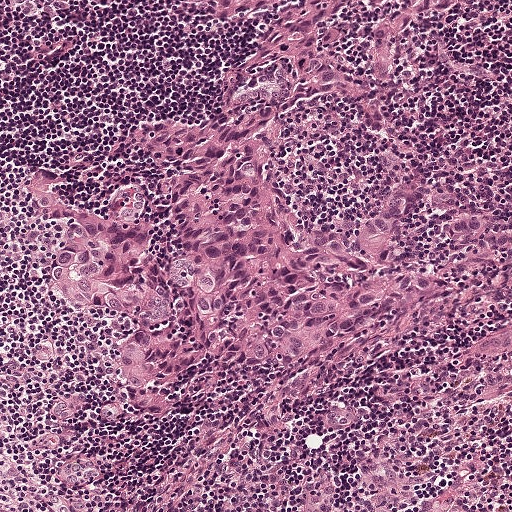
Lymph node section stained with H&E, from a whole-slide image of a breast-cancer sentinel node. Magnification about 10×, about 0.5 mm across the frame.
Question: Which parts of this field are metastatic tumour? Answer with the outline of each region, in pixels.
Answer: Metastatic tumour outline, simplified to 24 points and listed clockwise in crop pixels (x, y): (511, 0), (511, 266), (337, 347), (246, 372), (207, 368), (153, 423), (128, 411), (102, 359), (117, 322), (40, 290), (46, 228), (12, 203), (12, 190), (20, 171), (38, 170), (52, 194), (88, 210), (122, 130), (210, 111), (215, 76), (242, 46), (242, 31), (206, 12), (207, 1).
The annotated tumour makes up about 50% of the crop.

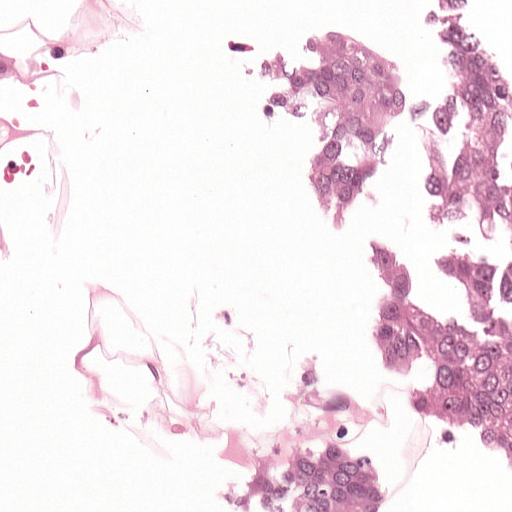
This is a crop of a whole-slide image: an H&E-stained breast-cancer sentinel lymph node section at roughly 20× magnification (the crop spans about 0.25 mm).
Question: Which parts of this field are metastatic tumour? Answer with the outline of each region, in pixels.
Answer: Tumour region outline (a closed clockwise path, crop pixels): (371, 0), (484, 0), (511, 42), (511, 492), (444, 456), (427, 425), (380, 472), (373, 511), (237, 511), (228, 495), (256, 454), (372, 440), (410, 414), (370, 330), (362, 234), (422, 224), (398, 140), (330, 234), (308, 216), (215, 48), (308, 20), (430, 94), (424, 58).
About 35% of the image area is annotated as tumour.

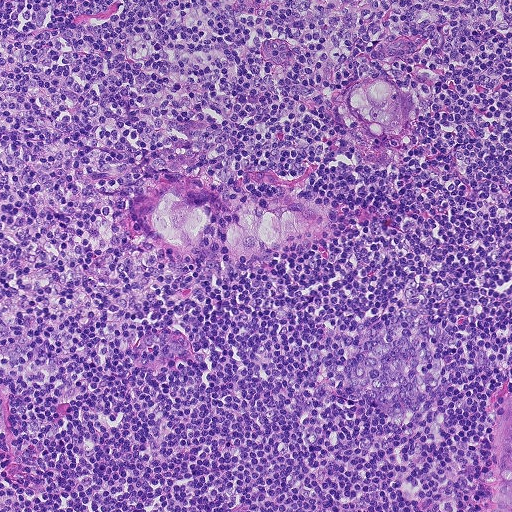
This is a crop of a whole-slide image: an H&E-stained breast-cancer sentinel lymph node section at roughly 10× magnification (the crop spans about 0.46 mm).
Question: Which parts of this field are metastatic tumour? Answer with the outline of each region, in pixels.
Answer: Boundaries of four metastatic tumour regions, simplified and listed clockwise, largest first: region 1: (170, 175), (198, 179), (212, 186), (215, 200), (215, 214), (210, 228), (192, 246), (179, 249), (165, 246), (144, 228), (138, 216), (139, 200), (146, 188); region 2: (246, 194), (260, 195), (272, 202), (285, 198), (313, 203), (324, 212), (323, 226), (313, 235), (272, 247), (248, 262), (236, 256), (229, 244), (226, 231); region 3: (376, 78), (394, 81), (408, 93), (412, 110), (409, 126), (395, 138), (378, 138), (361, 132), (349, 119), (342, 103), (347, 86); region 4: (511, 379), (511, 511), (492, 511), (493, 459), (500, 406), (507, 386).
About 5% of the image area is annotated as tumour.

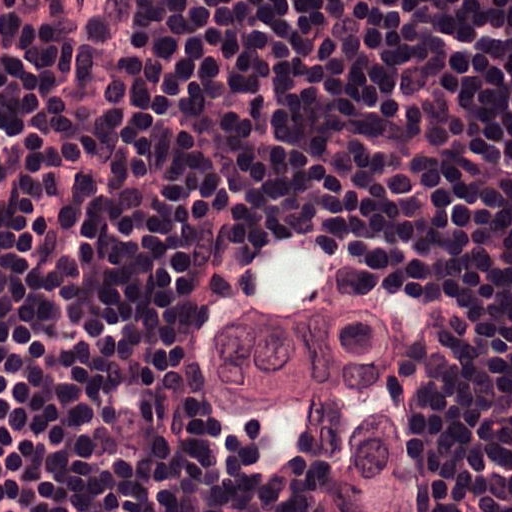
Lymph node section stained with H&E, from a whole-slide image of a breast-cancer sentinel node. Magnification about 40×, about 0.12 mm across the frame.
Question: Which parts of this field are metastatic tumour? Answer with the outline of each region, in pixels.
Answer: Tumour region outline (a closed clockwise path, crop pixels): (314, 263), (421, 316), (435, 448), (428, 511), (267, 507), (236, 385), (183, 360), (183, 326), (217, 291), (311, 273).
About 15% of this field is tumour.